A 1-mm field of an H&E-stained sentinel lymph node from a breast-cancer patient (whole-slide image), shown at about 5×.
Question: 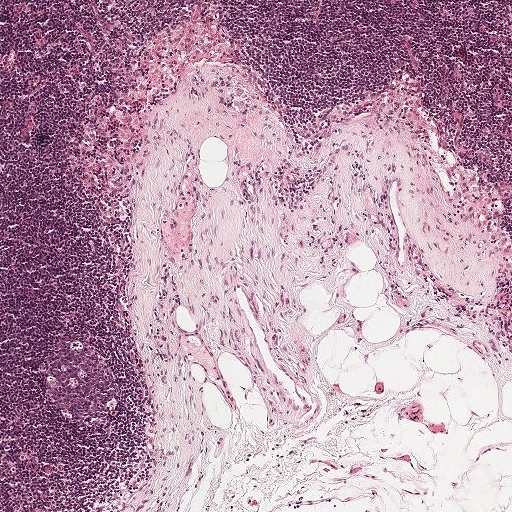
Estimate the proportion of this field that is metastatic tumour.

Choices:
 (A) none: no tumour is outlined
 (B) about 25% to 45%
 (C) about 5% or less
 (D) about 10% to 20%
 (E) about 50% or more

Answer: (A) none: no tumour is outlined
No metastatic tumour is outlined in this field.